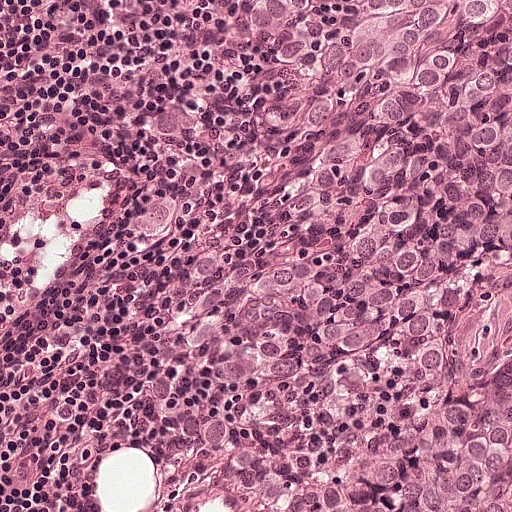
This is a crop of a whole-slide image: an H&E-stained breast-cancer sentinel lymph node section at roughly 20× magnification (the crop spans about 0.25 mm).
Metastatic tumour outline, simplified to 11 points and listed clockwise in crop pixels (x, y): (511, 0), (511, 511), (226, 511), (198, 464), (131, 426), (136, 389), (187, 268), (232, 203), (245, 78), (224, 28), (228, 2).
The annotated tumour makes up about 60% of the crop.